Question: 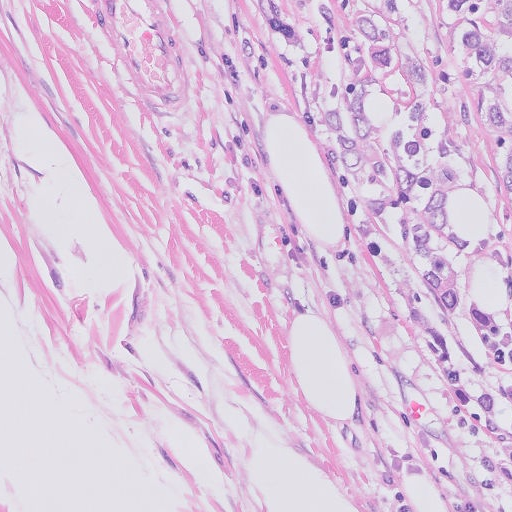
Lymph node section stained with H&E, from a whole-slide image of a breast-cancer sentinel node. Magnification about 20×, about 0.26 mm across the frame.
About how much of this crop is taken up by metastatic carcinoma?

Choices:
 (A) about 10% to 20%
 (B) about 5% or less
 (C) about 25% to 45%
 (D) about 50% or more
 (E) none: no tumour is outlined

Answer: (C) about 25% to 45%
About 30% of the field is tumour.
Metastatic tumour outline, simplified to 4 points and listed clockwise in crop pixels (x, y): (167, 0), (511, 0), (511, 420), (192, 70).